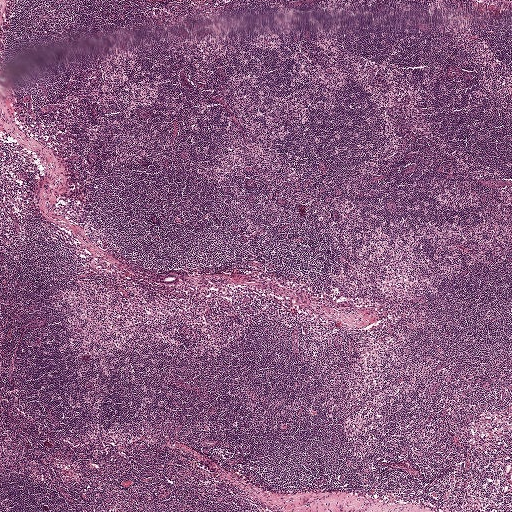
H&E-stained section of a sentinel lymph node (breast cancer), from a whole-slide image, viewed at about 2.5×: the field is about 2.0 mm across.
Metastatic tumour outline, simplified to 11 points and listed clockwise in crop pixels (x, y): (168, 274), (178, 275), (179, 277), (179, 284), (177, 285), (170, 285), (157, 284), (155, 283), (153, 280), (153, 278), (155, 276).
Under 5% of the image area is annotated as tumour.